Image:
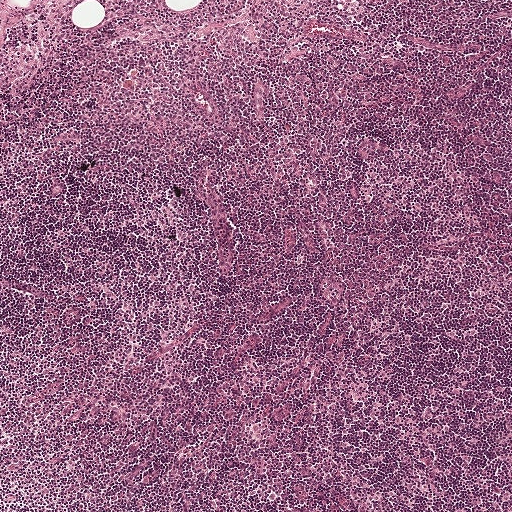
A 1-mm field of an H&E-stained sentinel lymph node from a breast-cancer patient (whole-slide image), shown at about 5×.
Question:
Is there metastatic carcinoma in this field?
Answer:
No, this field holds no outlined metastasis.